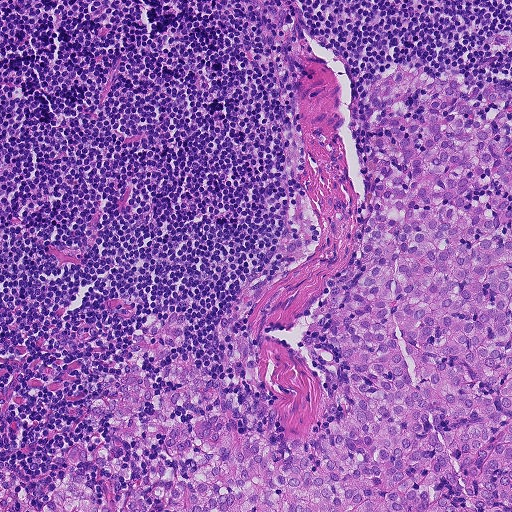
H&E-stained section of a sentinel lymph node (breast cancer), from a whole-slide image, viewed at about 10×: the field is about 0.46 mm across.
The outlined metastatic tumour's edge, as a closed clockwise path of 21 points: (405, 64), (502, 79), (511, 511), (45, 511), (76, 474), (103, 503), (112, 476), (196, 472), (160, 424), (107, 424), (135, 330), (176, 312), (180, 348), (140, 362), (153, 396), (196, 364), (287, 456), (340, 425), (328, 286), (370, 210), (375, 84).
About 35% of the image area is annotated as tumour.